Image:
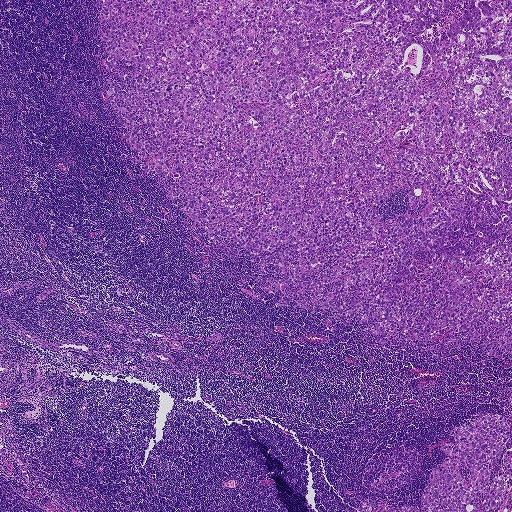
H&E-stained section of a sentinel lymph node (breast cancer), from a whole-slide image, viewed at about 2.5×: the field is about 1.9 mm across.
Question:
Show where the tumour is in this image.
Answer:
Three metastatic tumour regions, each outlined as a closed clockwise path in crop pixels (x, y), largest first: region 1: (511, 0), (511, 359), (487, 353), (492, 344), (424, 351), (434, 343), (274, 303), (281, 291), (260, 289), (281, 279), (276, 266), (254, 271), (247, 249), (198, 234), (207, 222), (166, 194), (182, 177), (132, 158), (107, 93), (109, 75), (123, 79), (104, 61), (99, 3); region 2: (492, 413), (505, 417), (510, 434), (489, 475), (490, 481), (511, 445), (511, 484), (499, 511), (399, 511), (400, 508), (408, 505), (420, 510), (422, 492), (434, 466), (449, 458), (439, 447), (444, 442), (455, 440), (454, 436), (449, 436), (452, 428); region 3: (364, 501), (366, 504), (368, 507), (371, 506), (372, 509), (370, 511), (362, 511), (360, 511), (357, 509), (359, 506), (361, 502).
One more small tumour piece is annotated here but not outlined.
About 45% of this field is tumour.